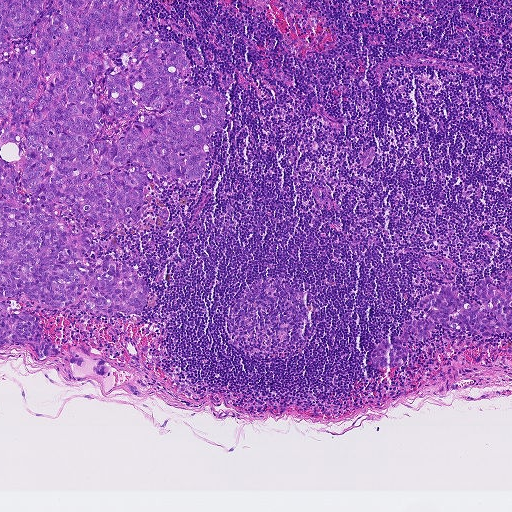
This is a crop of a whole-slide image: an H&E-stained breast-cancer sentinel lymph node section at roughly 5× magnification (the crop spans about 0.93 mm).
Three metastatic tumour regions, each outlined as a closed clockwise path in crop pixels (x, y), largest first: region 1: (0, 0), (46, 0), (29, 34), (10, 40), (11, 59), (22, 52), (53, 0), (137, 0), (143, 28), (181, 46), (181, 83), (225, 102), (204, 174), (137, 167), (149, 181), (131, 227), (108, 231), (55, 204), (92, 244), (117, 241), (90, 256), (143, 278), (137, 314), (2, 299); region 2: (511, 269), (511, 337), (505, 333), (486, 337), (436, 325), (425, 341), (409, 334), (404, 364), (380, 369), (371, 361), (372, 347), (386, 338), (399, 337), (402, 324), (425, 316), (417, 305), (436, 286), (455, 287), (458, 293), (483, 307), (474, 289), (477, 283), (488, 278), (499, 283); region 3: (1, 302), (8, 302), (36, 317), (55, 345), (75, 344), (93, 352), (105, 359), (110, 371), (109, 377), (102, 378), (91, 372), (78, 368), (62, 358), (55, 356), (42, 359), (36, 358), (23, 343), (10, 343), (0, 346).
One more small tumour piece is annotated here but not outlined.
Tumour covers about 20% of the frame.